Question: 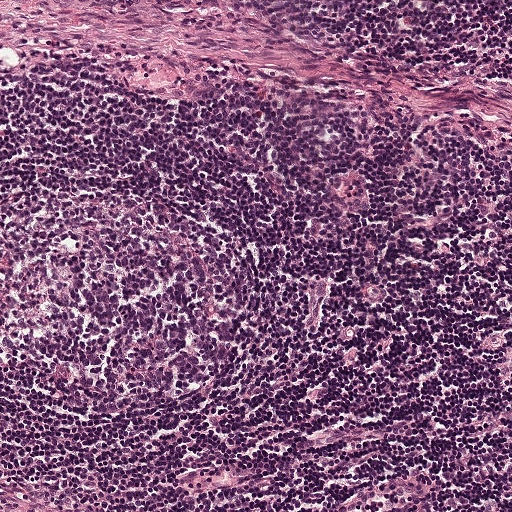
Which magnification is this H&E lymph node field most likely shown at?

Choices:
 (A) about 5×
 (B) about 40×
 (C) about 10×
 (D) about 20×
 (E) about 2.5×

Answer: (C) about 10×
Lymph node section stained with H&E, from a whole-slide image of a breast-cancer sentinel node. Magnification about 10×, about 0.5 mm across the frame.